Image:
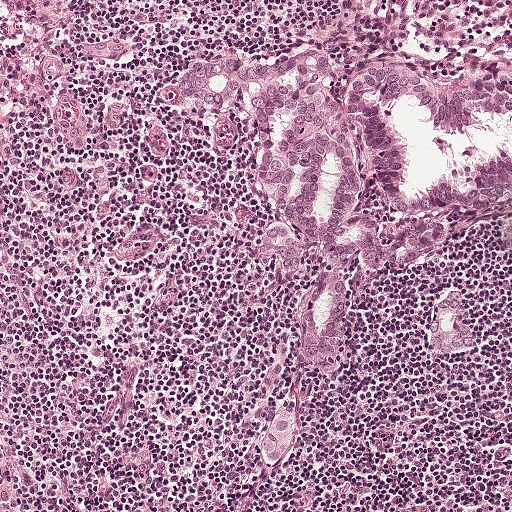
A 0.5-mm field of an H&E-stained sentinel lymph node from a breast-cancer patient (whole-slide image), shown at about 10×.
Question:
Is any metastatic breast cancer visible in this crop?
Answer:
Yes.
Three metastatic tumour regions, each outlined as a closed clockwise path in crop pixels (x, y), largest first: region 1: (308, 51), (359, 73), (406, 64), (453, 94), (511, 70), (511, 261), (497, 240), (507, 212), (496, 212), (422, 272), (354, 271), (358, 314), (336, 365), (309, 363), (302, 284), (286, 282), (256, 244), (269, 204), (248, 168), (247, 128), (186, 104), (176, 75), (202, 56); region 2: (457, 288), (462, 292), (466, 302), (469, 326), (476, 341), (475, 346), (470, 350), (463, 352), (445, 353), (426, 346), (428, 323), (434, 303), (442, 292); region 3: (282, 406), (298, 411), (301, 420), (301, 428), (292, 453), (282, 464), (273, 469), (262, 466), (257, 459), (256, 450), (270, 415).
About 25% of the image area is annotated as tumour.